Question: 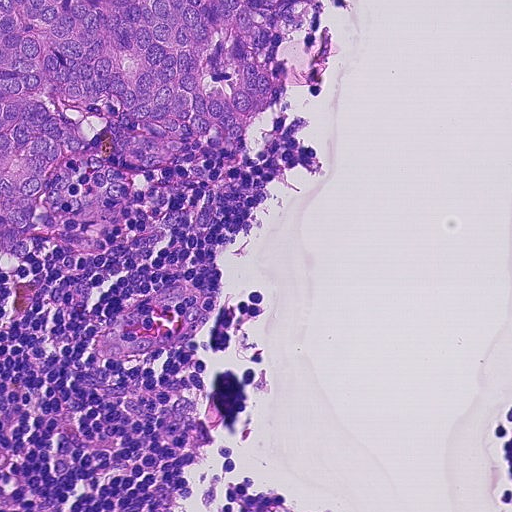
Lymph node section stained with H&E, from a whole-slide image of a breast-cancer sentinel node. Magnification about 20×, about 0.23 mm across the frame.
What fraction of the image area is metastatic tumour?

Choices:
 (A) about 5% or less
 (B) none: no tumour is outlined
 (C) about 50% or more
 (D) about 25% to 45%
 (E) about 10% to 20%

Answer: (E) about 10% to 20%
About 20% of the field is tumour.
The outlined metastatic tumour's edge, as a closed clockwise path of 13 points: (0, 0), (314, 0), (316, 18), (286, 34), (272, 64), (274, 98), (216, 184), (147, 172), (138, 205), (73, 228), (38, 210), (26, 260), (5, 268).